Question: 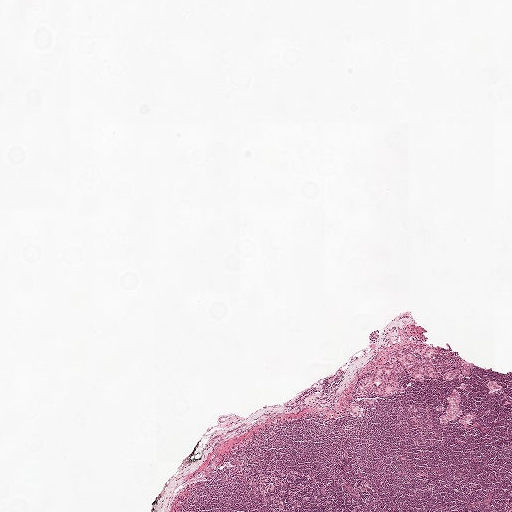
A 2.0-mm field of an H&E-stained sentinel lymph node from a breast-cancer patient (whole-slide image), shown at about 2.5×.
What fraction of the image area is metastatic tumour?

Choices:
 (A) about 50% or more
 (B) about 25% to 45%
 (C) about 5% or less
 (D) none: no tumour is outlined
 (E) about 10% to 20%

Answer: (C) about 5% or less
Outlines of five tumour regions, largest first (closed clockwise paths, crop pixels): region 1: (421, 344), (437, 349), (437, 354), (435, 359), (432, 359), (436, 373), (437, 374), (437, 379), (424, 376), (424, 380), (421, 381), (414, 379), (406, 369), (406, 364), (398, 360), (397, 363), (405, 372), (396, 373), (399, 386), (403, 388), (404, 392), (382, 396), (373, 390), (372, 388), (368, 393), (361, 396), (355, 394), (360, 379), (368, 376), (370, 373), (378, 368), (388, 365), (392, 351), (401, 347), (407, 348), (420, 360), (421, 356), (411, 349), (411, 345); region 2: (455, 389), (459, 392), (461, 400), (459, 406), (462, 414), (455, 420), (441, 422), (439, 420), (439, 418), (447, 410), (448, 405), (447, 397); region 3: (464, 362), (473, 363), (473, 369), (469, 370), (470, 376), (469, 377), (466, 377), (459, 374), (454, 376), (452, 380), (450, 380), (446, 380), (443, 378), (445, 374), (449, 371), (456, 369), (462, 369), (461, 367), (463, 366); region 4: (352, 402), (354, 402), (359, 404), (363, 409), (361, 417), (358, 417), (352, 415), (350, 412), (349, 410); region 5: (466, 412), (469, 412), (476, 414), (474, 419), (471, 419), (472, 424), (469, 426), (464, 425), (460, 420), (460, 418), (464, 416).
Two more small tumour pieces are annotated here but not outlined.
Under 5% of the field is tumour.